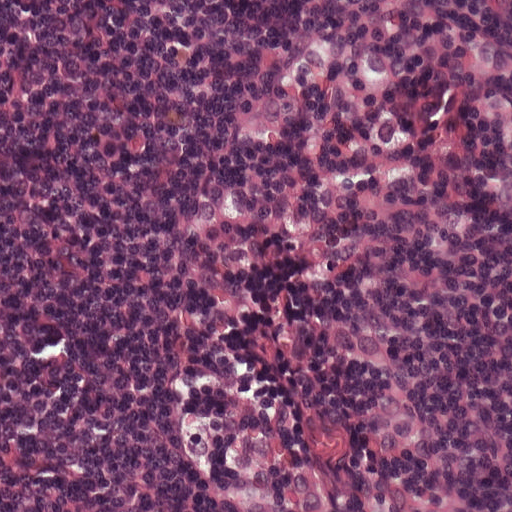
A 0.25-mm field of an H&E-stained sentinel lymph node from a breast-cancer patient (whole-slide image), shown at about 20×.